Question: 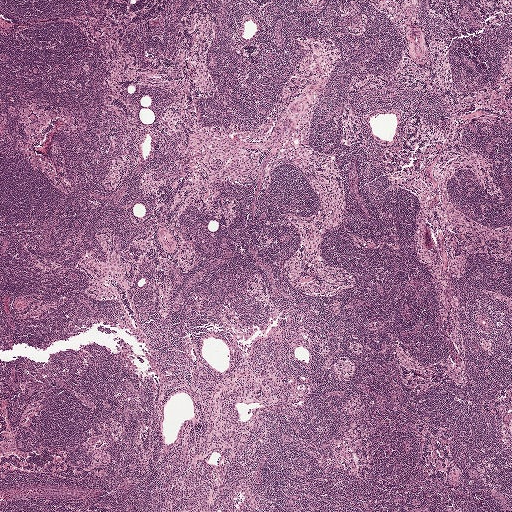
About what magnification does this crop show?

Choices:
 (A) about 5×
 (B) about 2.5×
 (C) about 10×
 (D) about 20×
 (E) about 40×

Answer: (B) about 2.5×
A 2.0-mm field of an H&E-stained sentinel lymph node from a breast-cancer patient (whole-slide image), shown at about 2.5×.